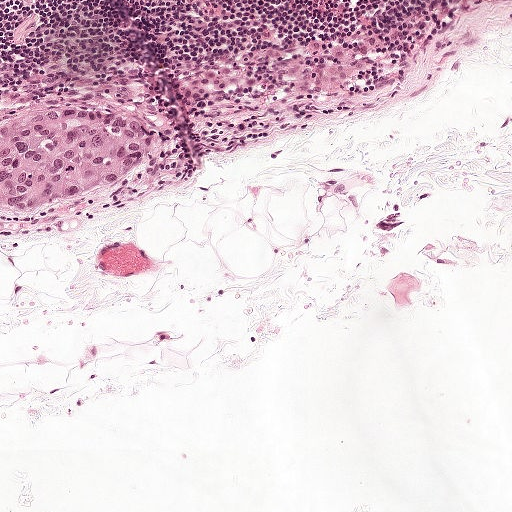
This is a crop of a whole-slide image: an H&E-stained breast-cancer sentinel lymph node section at roughly 10× magnification (the crop spans about 0.5 mm).
Tumour region outline (a closed clockwise path, crop pixels): (36, 105), (98, 110), (148, 128), (156, 141), (155, 157), (141, 179), (120, 196), (36, 228), (0, 228), (0, 118).
About 5% of the image area is annotated as tumour.